Image:
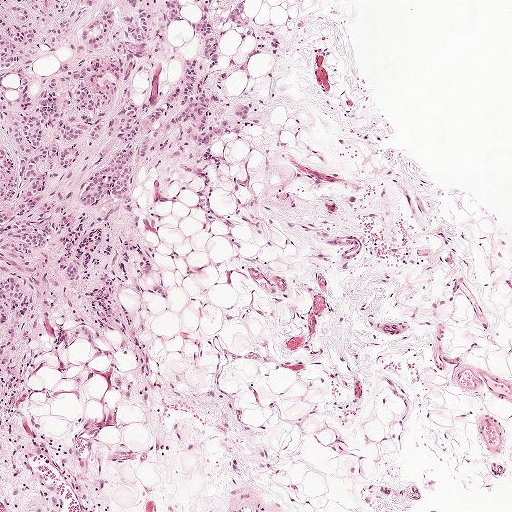
This is a crop of a whole-slide image: an H&E-stained breast-cancer sentinel lymph node section at roughly 5× magnification (the crop spans about 1 mm).
Question:
Where is the metastatic tumour in this field? Give each region's outline as (x, y) pixel points.
Answer:
Tumour region outline (a closed clockwise path, crop pixels): (0, 0), (244, 0), (255, 38), (218, 40), (218, 52), (248, 55), (249, 70), (229, 76), (226, 89), (250, 100), (254, 115), (215, 146), (215, 167), (203, 172), (214, 187), (158, 166), (135, 190), (174, 307), (122, 292), (127, 328), (81, 339), (0, 393).
Tumour covers about 25% of the frame.